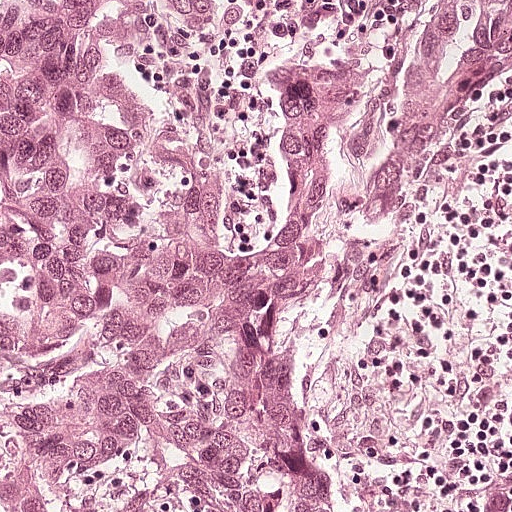
Lymph node section stained with H&E, from a whole-slide image of a breast-cancer sentinel node. Magnification about 20×, about 0.25 mm across the frame.
Metastatic tumour is annotated in this field.
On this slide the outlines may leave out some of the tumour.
Outlines of three tumour regions, largest first (closed clockwise paths, crop pixels): region 1: (0, 0), (181, 0), (189, 90), (229, 184), (252, 316), (260, 332), (300, 352), (352, 430), (356, 509), (0, 511); region 2: (511, 0), (511, 35), (468, 94), (411, 142), (382, 179), (368, 222), (312, 306), (288, 304), (269, 276), (269, 247), (292, 208), (292, 108), (328, 36), (391, 11), (391, 2); region 3: (488, 504), (505, 504), (505, 506), (511, 506), (511, 511), (476, 511).
About 65% of the image area is annotated as tumour.